Lymph node section stained with H&E, from a whole-slide image of a breast-cancer sentinel node. Magnification about 5×, about 0.93 mm across the frame.
Question: 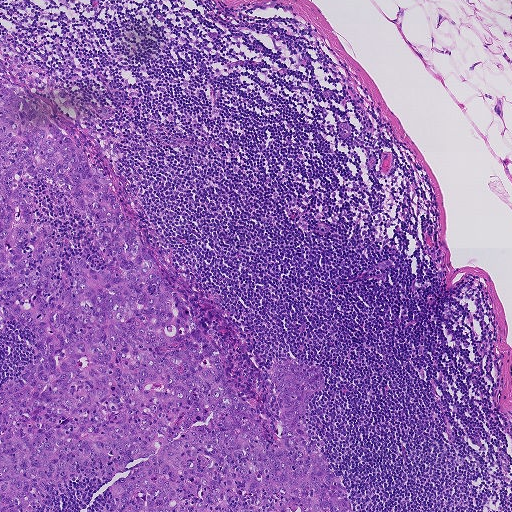
What fraction of the image area is metastatic tumour?

Choices:
 (A) about 50% or more
 (B) about 5% or less
 (C) about 10% to 20%
 (D) about 25% to 45%
 (E) none: no tumour is outlined

Answer: (D) about 25% to 45%
About 30% of the field is tumour.
One metastatic tumour region; its boundary, reduced to 21 corners and listed clockwise: (0, 80), (107, 170), (151, 257), (215, 305), (248, 359), (267, 375), (272, 356), (320, 365), (324, 389), (309, 399), (308, 424), (352, 511), (102, 511), (111, 492), (96, 474), (42, 511), (0, 511), (0, 388), (36, 344), (24, 324), (3, 327).